Image:
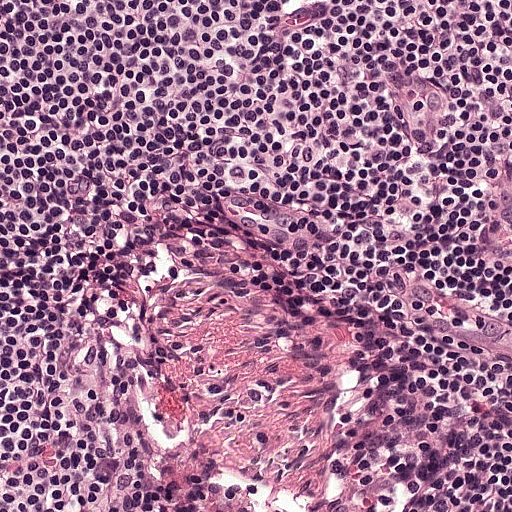
Lymph node section stained with H&E, from a whole-slide image of a breast-cancer sentinel node. Magnification about 20×, about 0.25 mm across the frame.
Question:
Does this lymph node field contain metastatic tumour?
Answer:
No, this field holds no outlined metastasis.